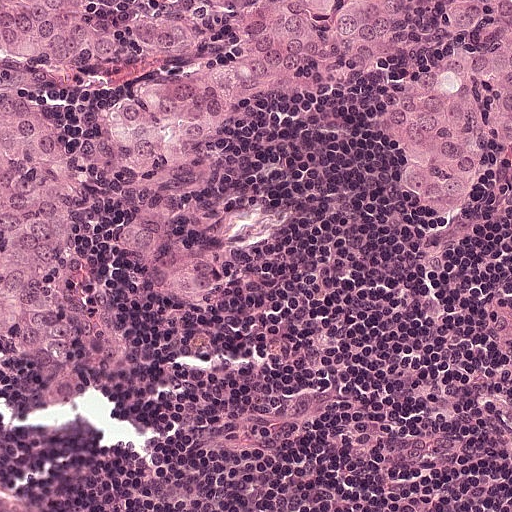
Lymph node section stained with H&E, from a whole-slide image of a breast-cancer sentinel node. Magnification about 20×, about 0.25 mm across the frame.
One metastatic tumour region; its boundary, reduced to 22 corners and listed clockwise: (0, 0), (511, 0), (511, 146), (445, 214), (390, 192), (374, 142), (382, 110), (422, 84), (414, 46), (222, 107), (198, 200), (230, 282), (206, 301), (160, 298), (129, 262), (90, 102), (54, 86), (50, 136), (72, 177), (100, 322), (52, 364), (1, 352).
About 35% of this field is tumour.